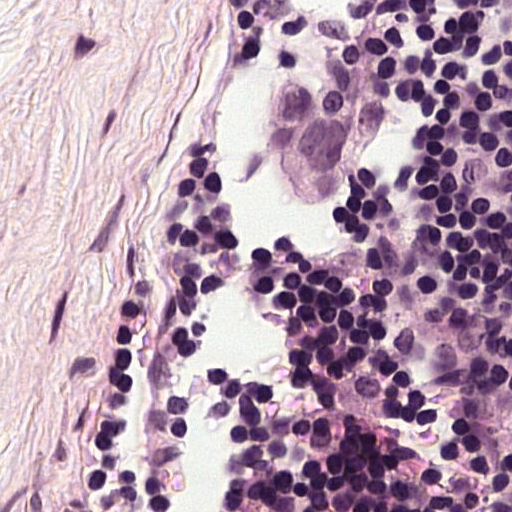
Lymph node section stained with H&E, from a whole-slide image of a breast-cancer sentinel node. Magnification about 40×, about 0.12 mm across the frame.
Tumour region outline (a closed clockwise path, crop pixels): (279, 69), (335, 90), (357, 132), (350, 190), (340, 221), (316, 221), (282, 209), (271, 195), (256, 190), (243, 177).
About 5% of this field is tumour.